H&E-stained section of a sentinel lymph node (breast cancer), from a whole-slide image, viewed at about 2.5×: the field is about 2.0 mm across.
Question: 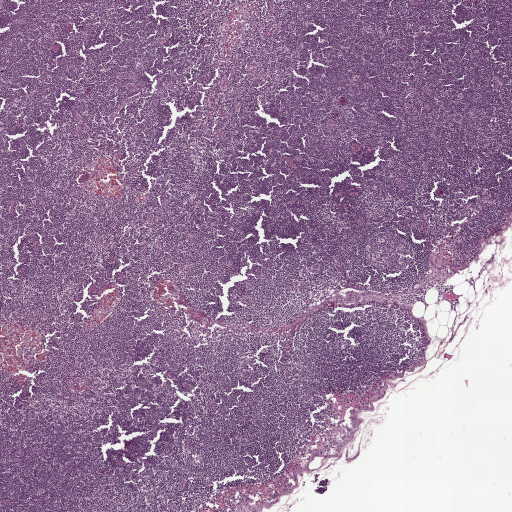
What fraction of the image area is metastatic tumour?

Choices:
 (A) about 50% or more
 (B) none: no tumour is outlined
 (C) about 10% to 20%
 (D) about 5% or less
 (E) about 25% to 45%

Answer: (D) about 5% or less
Under 5% of the field is tumour.
Metastatic tumour outline, simplified to 18 points and listed clockwise in crop pixels (x, y): (352, 290), (360, 292), (365, 291), (369, 292), (370, 294), (368, 297), (364, 298), (361, 301), (357, 302), (347, 303), (341, 303), (332, 301), (333, 300), (338, 293), (340, 293), (345, 296), (345, 292), (346, 291).